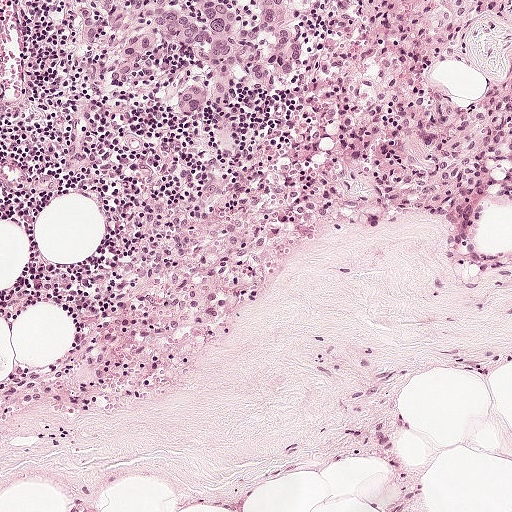
Lymph node section stained with H&E, from a whole-slide image of a breast-cancer sentinel node. Magnification about 10×, about 0.5 mm across the frame.
Tumour region outline (a closed clockwise path, crop pixels): (54, 0), (316, 0), (306, 13), (296, 77), (266, 85), (254, 59), (238, 73), (228, 110), (207, 120), (180, 120), (154, 100), (114, 99), (59, 18), (60, 5).
Tumour covers about 10% of the frame.